Image:
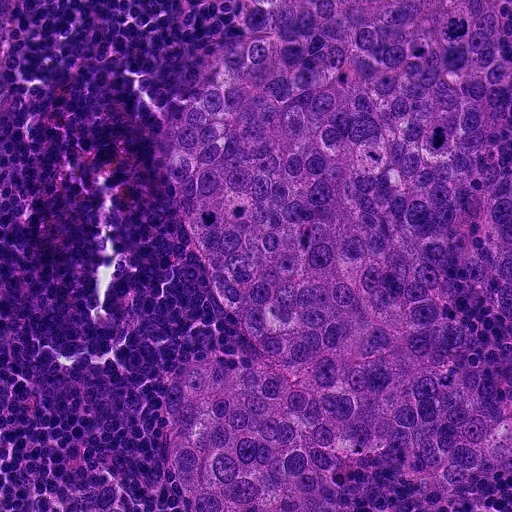
Lymph node section stained with H&E, from a whole-slide image of a breast-cancer sentinel node. Magnification about 20×, about 0.23 mm across the frame.
Question:
Trace the edge of each tumour region in this crop, as (x, y) pixel points.
Answer:
Boundaries of three metastatic tumour regions, simplified and listed clockwise, largest first: region 1: (246, 0), (487, 0), (510, 48), (501, 0), (511, 0), (511, 466), (428, 493), (408, 474), (380, 474), (350, 511), (197, 511), (168, 450), (163, 389), (206, 353), (266, 358), (210, 286), (165, 180), (158, 124), (203, 93), (252, 24); region 2: (103, 469), (118, 486), (130, 511), (63, 511), (66, 491), (80, 472); region 3: (0, 0), (8, 0), (6, 20), (2, 48), (0, 59).
The annotated tumour makes up about 60% of the crop.